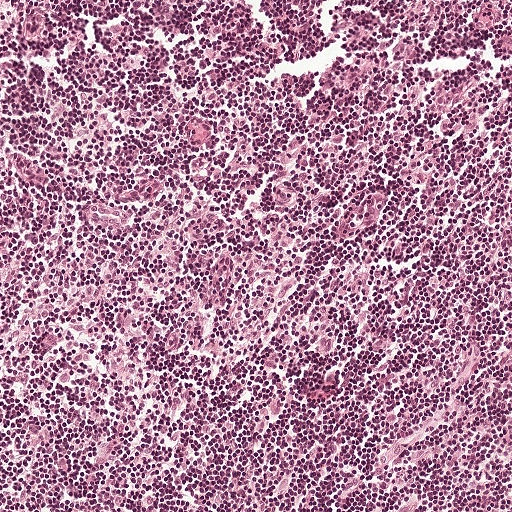
Lymph node section stained with H&E, from a whole-slide image of a breast-cancer sentinel node. Magnification about 10×, about 0.5 mm across the frame.